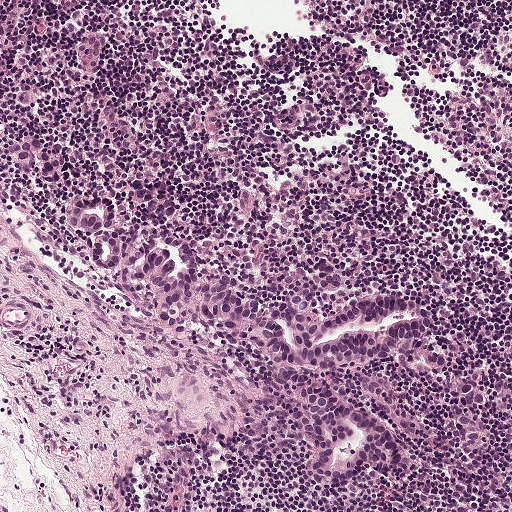
A 0.5-mm field of an H&E-stained sentinel lymph node from a breast-cancer patient (whole-slide image), shown at about 10×.
Outlines of three tumour regions, largest first (closed clockwise paths, crop pixels): region 1: (68, 197), (108, 197), (108, 223), (124, 238), (157, 231), (184, 236), (197, 270), (218, 272), (245, 296), (300, 295), (313, 306), (396, 288), (432, 301), (437, 312), (435, 328), (390, 352), (342, 368), (312, 367), (307, 374), (319, 374), (387, 423), (402, 458), (396, 467), (359, 465), (345, 475), (299, 468), (297, 434), (266, 393), (258, 356), (220, 325), (173, 332), (156, 316), (156, 289), (144, 277), (124, 265), (88, 262), (81, 233), (63, 220); region 2: (30, 132), (42, 134), (54, 146), (57, 146), (60, 155), (58, 178), (51, 181), (39, 181), (30, 175), (22, 173), (8, 165), (0, 156), (0, 146), (4, 138), (10, 134); region 3: (358, 370), (361, 370), (366, 373), (370, 372), (379, 376), (390, 394), (408, 412), (412, 421), (414, 435), (407, 435), (397, 428), (387, 416), (378, 410), (372, 399), (356, 388), (350, 380).
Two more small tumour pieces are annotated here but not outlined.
About 15% of this field is tumour.